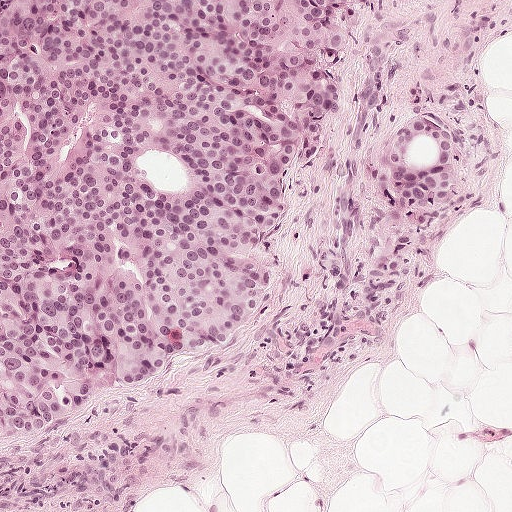
A 0.5-mm field of an H&E-stained sentinel lymph node from a breast-cancer patient (whole-slide image), shown at about 10×.
Metastatic tumour is annotated in this field.
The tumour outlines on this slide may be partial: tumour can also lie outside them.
Outlines of two tumour regions, largest first (closed clockwise paths, crop pixels): region 1: (373, 0), (352, 42), (347, 111), (290, 165), (287, 259), (262, 322), (38, 447), (0, 449), (0, 6); region 2: (433, 114), (457, 130), (466, 144), (457, 190), (444, 214), (432, 225), (406, 233), (394, 214), (376, 196), (382, 154), (408, 119).
About 50% of the image area is annotated as tumour.